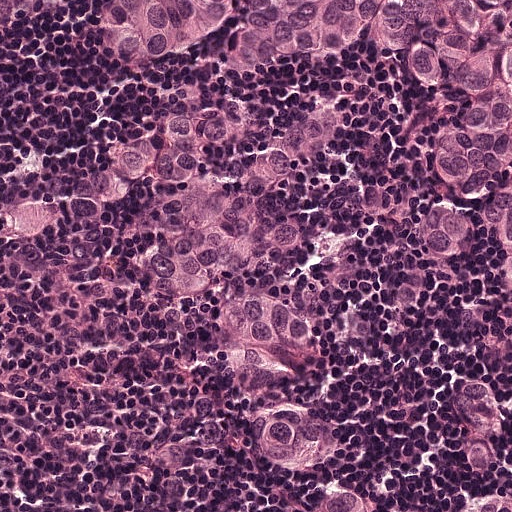
H&E-stained section of a sentinel lymph node (breast cancer), from a whole-slide image, viewed at about 20×: the field is about 0.25 mm across.
Metastatic tumour outline, simplified to 15 points and listed clockwise in crop pixels (x, y): (0, 0), (511, 0), (511, 511), (254, 511), (214, 404), (142, 352), (142, 274), (0, 275), (0, 173), (101, 126), (107, 104), (101, 66), (61, 17), (32, 11), (0, 52).
About 80% of the image area is annotated as tumour.